Image:
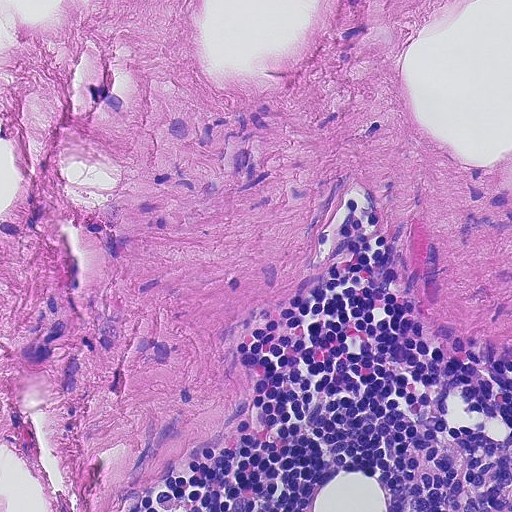
Lymph node section stained with H&E, from a whole-slide image of a breast-cancer sentinel node. Magnification about 20×, about 0.23 mm across the frame.
Question:
Is any metastatic breast cancer visible in this crop?
Answer:
No, this field holds no outlined metastasis.